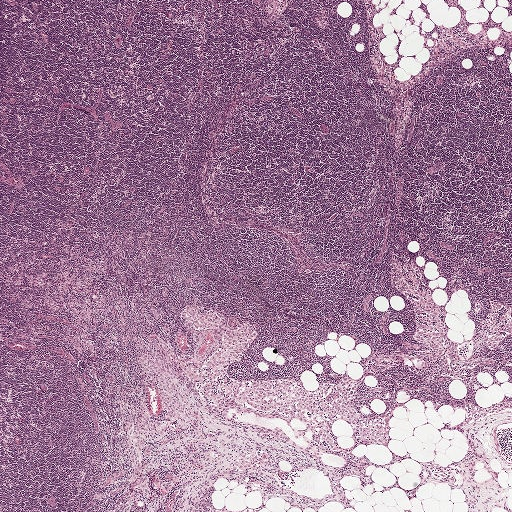
H&E-stained section of a sentinel lymph node (breast cancer), from a whole-slide image, viewed at about 2.5×: the field is about 2.0 mm across.
Question: Outline the metastatic carcinoma in this image, as closed paths of (x, y) pixel coordinates.
Answer: One metastatic tumour region; its boundary, reduced to 18 corners and listed clockwise: (145, 343), (166, 356), (176, 368), (183, 393), (187, 399), (189, 399), (183, 414), (176, 411), (169, 416), (165, 415), (162, 411), (160, 388), (152, 382), (145, 372), (134, 365), (139, 358), (140, 351), (136, 345).
Under 5% of the image area is annotated as tumour.